Question: 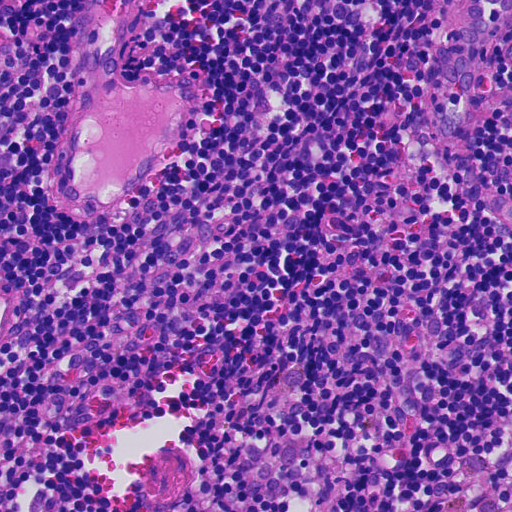
Which magnification is this H&E lymph node field most likely shown at?

Choices:
 (A) about 40×
 (B) about 2.5×
 (C) about 20×
 (D) about 5×
 (E) about 10×

Answer: (C) about 20×
H&E-stained section of a sentinel lymph node (breast cancer), from a whole-slide image, viewed at about 20×: the field is about 0.23 mm across.